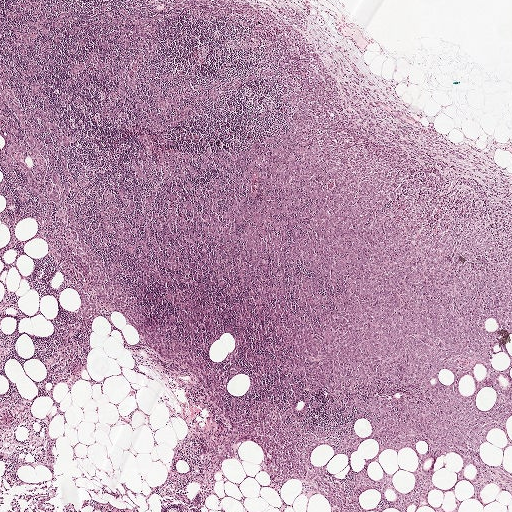
H&E-stained section of a sentinel lymph node (breast cancer), from a whole-slide image, viewed at about 2.5×: the field is about 2.0 mm across.
This field holds annotated metastatic tumour.
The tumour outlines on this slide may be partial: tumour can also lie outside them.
Tumour region outline (a closed clockwise path, crop pixels): (0, 0), (297, 7), (333, 72), (511, 175), (511, 446), (497, 429), (478, 454), (511, 497), (488, 486), (482, 510), (464, 481), (458, 511), (330, 511), (251, 441), (189, 465), (216, 426), (194, 381), (104, 308), (74, 375), (82, 299), (44, 239), (2, 254).
About 70% of the image area is annotated as tumour.